A 0.23-mm field of an H&E-stained sentinel lymph node from a breast-cancer patient (whole-slide image), shown at about 20×.
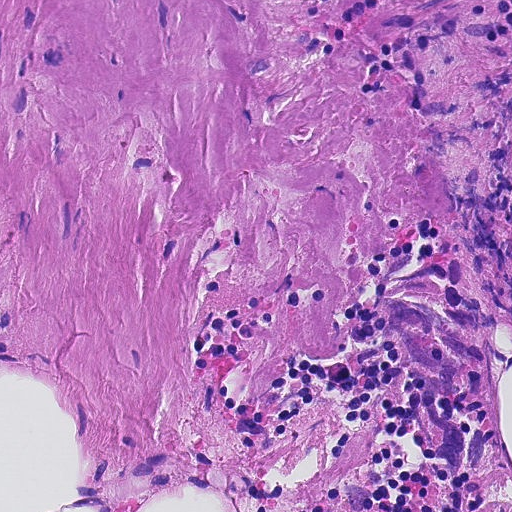
One metastatic tumour region; its boundary, reduced to 15 corners and listed clockwise: (408, 214), (431, 220), (464, 253), (498, 316), (490, 339), (490, 386), (511, 511), (463, 511), (458, 490), (424, 453), (388, 386), (398, 340), (373, 302), (372, 276), (380, 254).
About 10% of the image area is annotated as tumour.